Question: 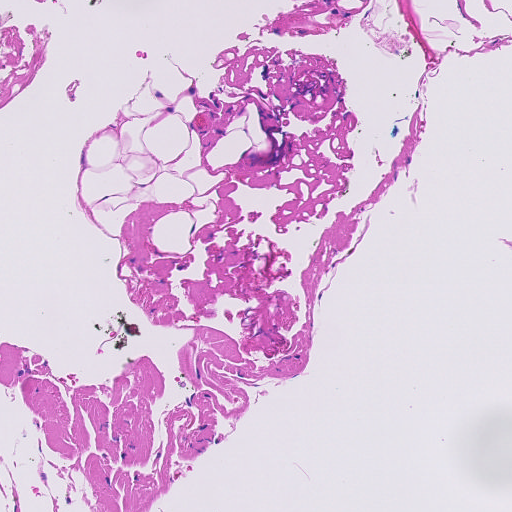
About what magnification does this crop show?

Choices:
 (A) about 5×
 (B) about 2.5×
 (C) about 20×
 (D) about 40×
 (E) about 10×

Answer: (E) about 10×
This is a crop of a whole-slide image: an H&E-stained breast-cancer sentinel lymph node section at roughly 10× magnification (the crop spans about 0.46 mm).